Lymph node section stained with H&E, from a whole-slide image of a breast-cancer sentinel node. Magnification about 5×, about 1 mm across the frame.
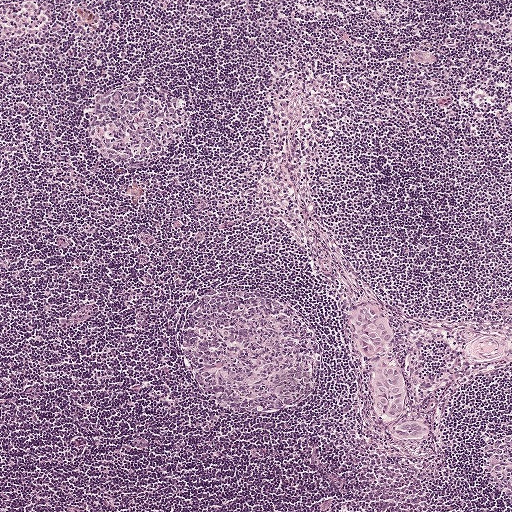
Metastatic tumour is annotated in this field.
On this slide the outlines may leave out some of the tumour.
Tumour region outline (a closed clockwise path, crop pixels): (364, 302), (370, 303), (389, 320), (394, 339), (388, 350), (389, 361), (398, 365), (408, 388), (404, 414), (397, 420), (412, 419), (429, 426), (428, 432), (420, 436), (403, 438), (393, 435), (375, 413), (371, 383), (359, 341), (352, 328), (353, 313).
Under 5% of the image area is annotated as tumour.